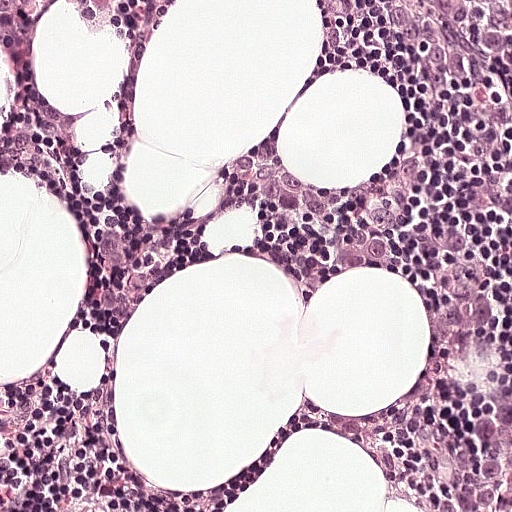
This is a crop of a whole-slide image: an H&E-stained breast-cancer sentinel lymph node section at roughly 20× magnification (the crop spans about 0.25 mm).
Metastatic tumour is annotated in this field.
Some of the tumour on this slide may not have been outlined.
Outlines of three tumour regions, largest first (closed clockwise paths, crop pixels): region 1: (511, 0), (511, 511), (430, 511), (377, 460), (366, 420), (414, 398), (434, 364), (423, 324), (397, 314), (382, 281), (296, 300), (251, 259), (251, 210), (236, 185), (252, 157), (275, 159), (323, 192), (375, 190), (397, 159), (404, 85), (380, 62), (347, 60), (301, 2); region 2: (0, 0), (77, 0), (40, 12), (40, 16), (28, 26), (28, 30), (25, 31), (23, 38), (20, 38), (20, 42), (12, 44), (10, 48), (0, 53); region 3: (96, 0), (143, 0), (140, 7), (136, 7), (127, 16), (121, 16), (116, 21), (108, 21), (108, 20), (102, 18), (102, 14), (99, 12), (97, 7).
About 30% of the image area is annotated as tumour.